Lymph node section stained with H&E, from a whole-slide image of a breast-cancer sentinel node. Magnification about 2.5×, about 2.0 mm across the frame.
Image:
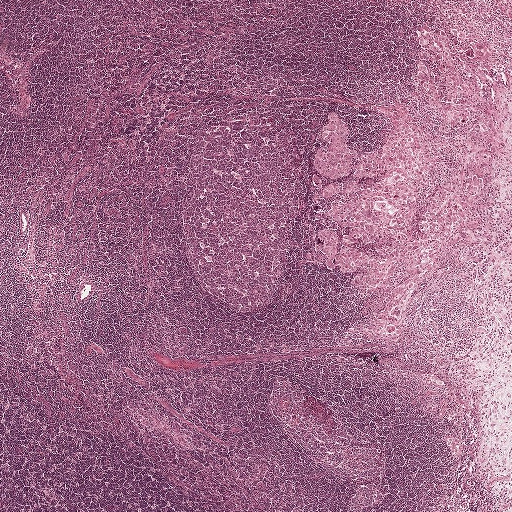
Question:
Where is the metastatic tumour in this field?
Answer:
One metastatic tumour region; its boundary, reduced to 21 corners and listed clockwise: (426, 19), (475, 25), (506, 60), (502, 175), (472, 220), (447, 233), (401, 340), (346, 338), (361, 299), (343, 275), (305, 254), (317, 222), (310, 174), (323, 142), (319, 127), (334, 109), (353, 143), (375, 148), (393, 105), (432, 125), (416, 27).
The annotated tumour makes up about 15% of the crop.